Image:
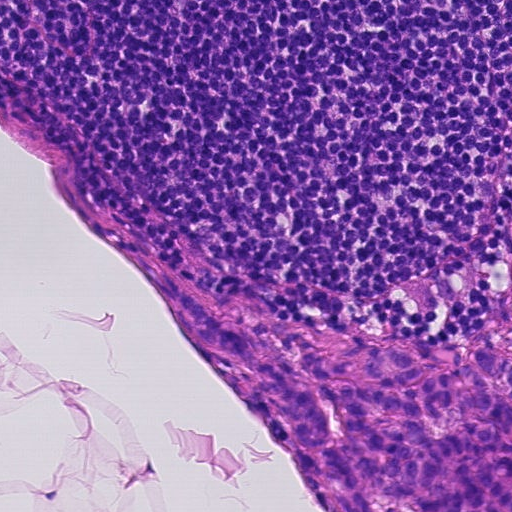
H&E-stained section of a sentinel lymph node (breast cancer), from a whole-slide image, viewed at about 20×: the field is about 0.23 mm across.
Question:
Does this lymph node field contain metastatic tumour?
Answer:
Yes.
Metastatic tumour outline, simplified to 11 points and listed clockwise in crop pixels (x, y): (56, 176), (125, 234), (134, 253), (172, 263), (204, 288), (362, 332), (511, 346), (511, 511), (322, 511), (158, 288), (80, 222).
Tumour covers about 20% of the frame.